Question: 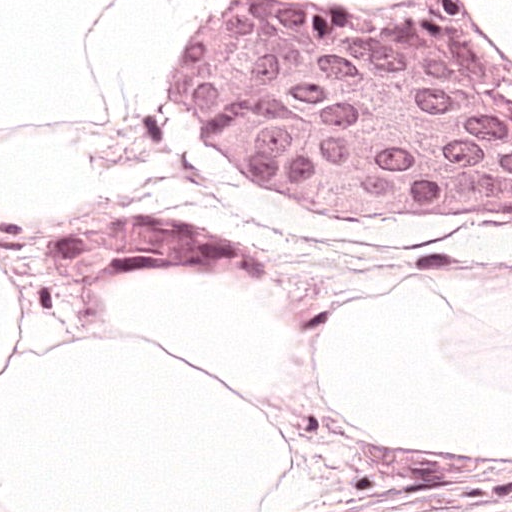
About what magnification does this crop show?

Choices:
 (A) about 5×
 (B) about 40×
 (C) about 2.5×
 (D) about 20×
 (E) about 10×

Answer: (B) about 40×
A 0.12-mm field of an H&E-stained sentinel lymph node from a breast-cancer patient (whole-slide image), shown at about 40×.
Two metastatic tumour regions, each outlined as a closed clockwise path in crop pixels (x, y), largest first: region 1: (483, 0), (511, 31), (511, 205), (328, 212), (187, 127), (180, 13), (195, 1); region 2: (191, 183), (287, 227), (301, 290), (224, 268), (173, 268), (154, 283), (128, 290), (47, 297), (28, 279), (28, 220), (54, 205), (109, 190).
About 30% of the image area is annotated as tumour.
Question: 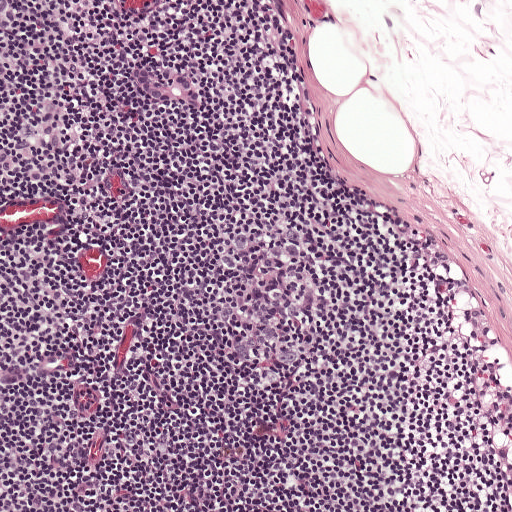
About what magnification does this crop show?

Choices:
 (A) about 10×
 (B) about 5×
 (C) about 20×
 (D) about 2.5×
 (E) about 40×

Answer: (A) about 10×
Lymph node section stained with H&E, from a whole-slide image of a breast-cancer sentinel node. Magnification about 10×, about 0.5 mm across the frame.
The outlined metastatic tumour's edge, as a closed clockwise path of 13 points: (137, 65), (163, 65), (183, 71), (202, 84), (206, 92), (207, 102), (204, 112), (194, 114), (176, 108), (167, 108), (158, 104), (130, 79), (130, 69).
Under 5% of the image area is annotated as tumour.
Question: 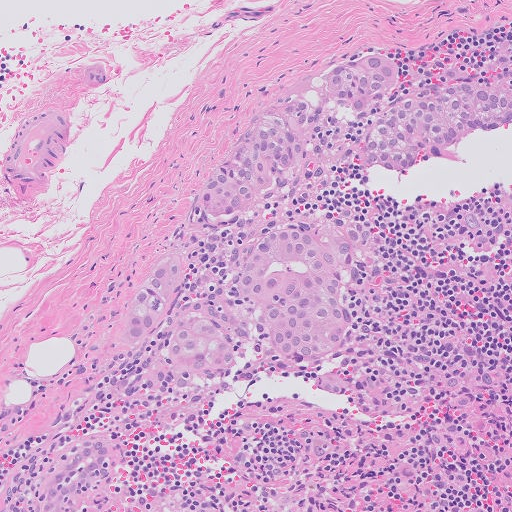
About what magnification does this crop show?

Choices:
 (A) about 2.5×
 (B) about 10×
 (C) about 40×
 (D) about 20×
 (E) about 5×

Answer: (B) about 10×
A 0.51-mm field of an H&E-stained sentinel lymph node from a breast-cancer patient (whole-slide image), shown at about 10×.
Boundaries of two metastatic tumour regions, simplified and listed clockwise, largest first: region 1: (322, 210), (366, 228), (378, 258), (358, 299), (362, 312), (352, 340), (316, 365), (146, 398), (137, 387), (146, 360), (104, 344), (109, 316), (138, 277), (168, 256), (182, 255), (192, 266), (186, 297), (201, 294), (250, 239); region 2: (368, 48), (383, 49), (400, 67), (399, 82), (408, 93), (422, 91), (441, 70), (456, 68), (468, 78), (511, 80), (511, 130), (380, 172), (364, 170), (354, 159), (352, 144), (364, 116), (322, 159), (244, 213), (202, 213), (201, 185), (237, 135), (280, 92).
About 20% of the image area is annotated as tumour.
Question: 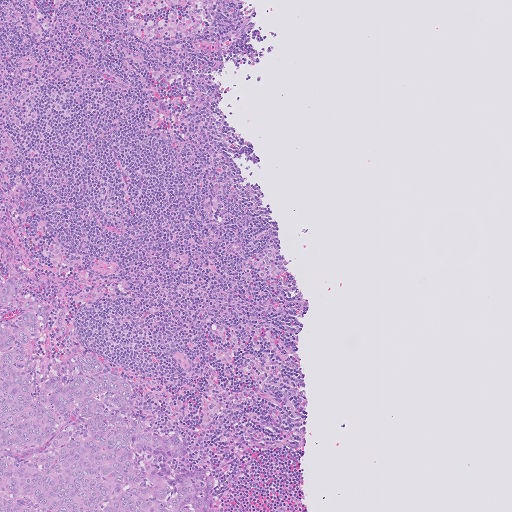
About what magnification does this crop show?

Choices:
 (A) about 10×
 (B) about 40×
 (C) about 5×
 (D) about 2.5×
 (E) about 20×

Answer: (C) about 5×
This is a crop of a whole-slide image: an H&E-stained breast-cancer sentinel lymph node section at roughly 5× magnification (the crop spans about 1.0 mm).
One metastatic tumour region; its boundary, reduced to 14 corners and listed clockwise: (0, 249), (48, 314), (36, 378), (56, 374), (78, 350), (108, 360), (134, 387), (131, 408), (157, 429), (179, 433), (194, 462), (213, 473), (214, 508), (0, 511).
About 10% of the image area is annotated as tumour.